A 0.5-mm field of an H&E-stained sentinel lymph node from a breast-cancer patient (whole-slide image), shown at about 10×.
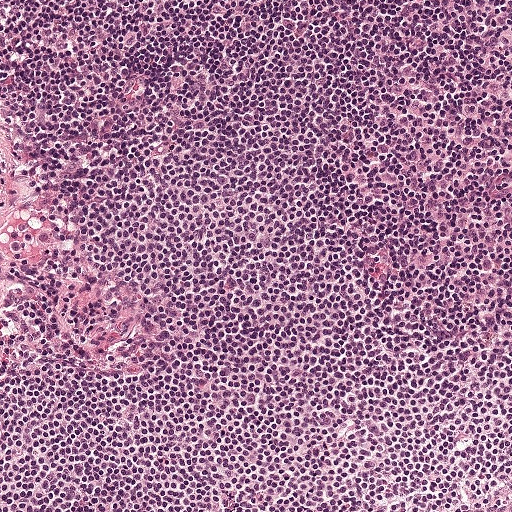
Question: Is any metastatic breast cancer visible in this crop?
Answer: No, this field holds no outlined metastasis.